Image:
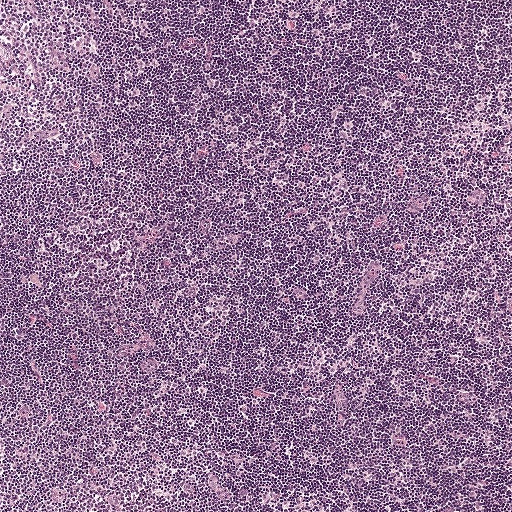
This is a crop of a whole-slide image: an H&E-stained breast-cancer sentinel lymph node section at roughly 5× magnification (the crop spans about 1 mm).
Question:
Is there metastatic carcinoma in this field?
Answer:
No. No metastatic tumour is outlined in this field.